Lymph node section stained with H&E, from a whole-slide image of a breast-cancer sentinel node. Magnification about 10×, about 0.46 mm across the frame.
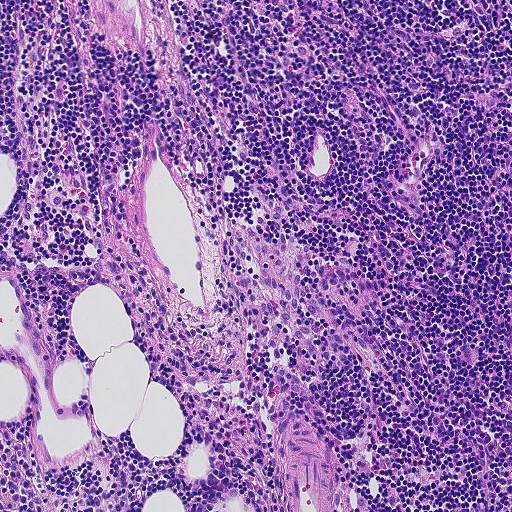
Question: Does this lymph node field contain metastatic tumour?
Answer: No: no metastatic tumour is outlined anywhere in this field.